A 1-mm field of an H&E-stained sentinel lymph node from a breast-cancer patient (whole-slide image), shown at about 5×.
Image:
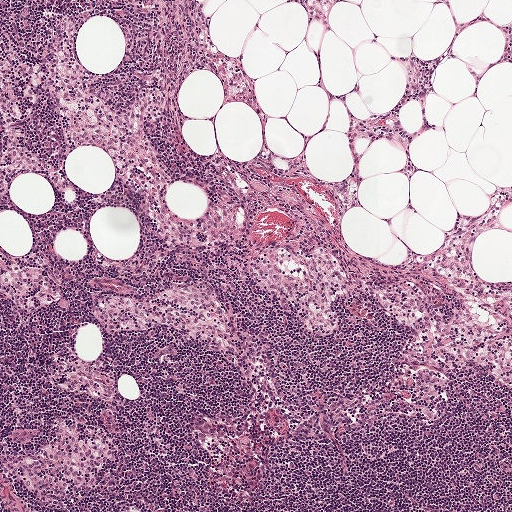
Question:
Does this lymph node field contain metastatic tumour?
Answer:
No: no metastatic tumour is outlined anywhere in this field.